A 1.9-mm field of an H&E-stained sentinel lymph node from a breast-cancer patient (whole-slide image), shown at about 2.5×.
Question: 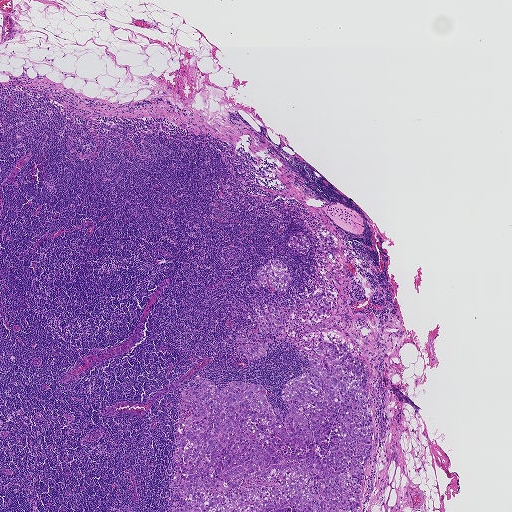
Roughly what share of this field is metastatic tumour?

Choices:
 (A) about 10% to 20%
 (B) about 5% or less
 (C) none: no tumour is outlined
 (D) about 25% to 45%
 (E) about 50% or more

Answer: (A) about 10% to 20%
About 15% of the field is tumour.
Outlines of two tumour regions, largest first (closed clockwise paths, crop pixels): region 1: (319, 225), (338, 238), (346, 273), (336, 307), (312, 330), (346, 337), (371, 376), (372, 447), (360, 510), (166, 511), (174, 504), (176, 405), (193, 379), (219, 389), (261, 384), (285, 426), (281, 392), (311, 373), (307, 354), (272, 336), (266, 356), (248, 360), (234, 351), (235, 337), (253, 338), (255, 307), (265, 315), (263, 304), (293, 310), (318, 286), (339, 291), (315, 278), (312, 248), (303, 254), (287, 245), (298, 231), (316, 248); region 2: (271, 260), (279, 260), (285, 264), (289, 278), (285, 292), (280, 293), (269, 286), (264, 287), (254, 281), (257, 278), (257, 268), (262, 265), (266, 265).